Question: 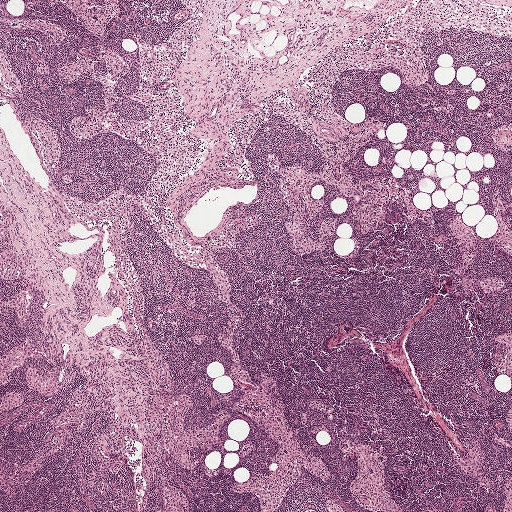
Which magnification is this H&E lymph node field most likely shown at?

Choices:
 (A) about 10×
 (B) about 2.5×
 (C) about 20×
 (D) about 40×
 (E) about 5×

Answer: (B) about 2.5×
A 2.0-mm field of an H&E-stained sentinel lymph node from a breast-cancer patient (whole-slide image), shown at about 2.5×.